Question: 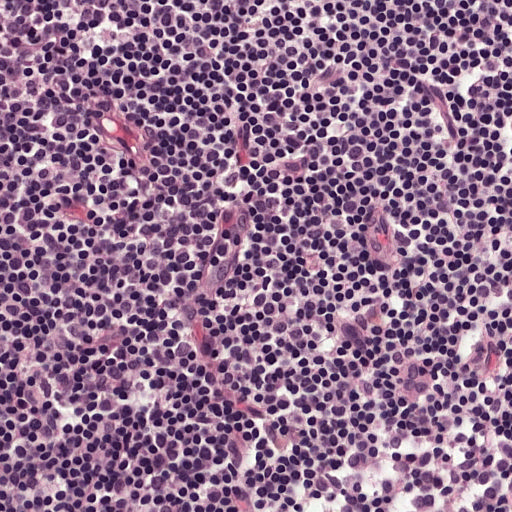
About what magnification does this crop show?

Choices:
 (A) about 40×
 (B) about 20×
 (C) about 10×
 (D) about 5×
 (E) about 2.5×

Answer: (B) about 20×
Lymph node section stained with H&E, from a whole-slide image of a breast-cancer sentinel node. Magnification about 20×, about 0.25 mm across the frame.